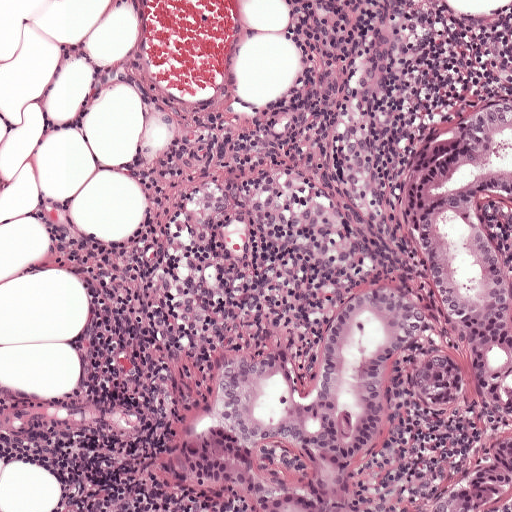
A 0.5-mm field of an H&E-stained sentinel lymph node from a breast-cancer patient (whole-slide image), shown at about 10×.
One metastatic tumour region; its boundary, reduced to 14 corners and listed clockwise: (511, 94), (511, 511), (255, 511), (224, 502), (178, 463), (230, 357), (289, 347), (308, 400), (328, 319), (364, 286), (408, 280), (421, 252), (400, 198), (420, 140).
About 30% of this field is tumour.